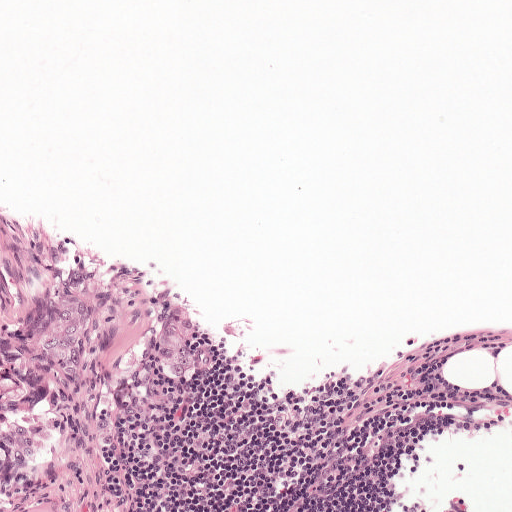
This is a crop of a whole-slide image: an H&E-stained breast-cancer sentinel lymph node section at roughly 10× magnification (the crop spans about 0.5 mm).
Outlines of four tumour regions, largest first (closed clockwise paths, crop pixels): region 1: (78, 265), (94, 282), (94, 354), (86, 378), (62, 378), (42, 367), (31, 345), (35, 321), (44, 299); region 2: (172, 303), (192, 310), (196, 329), (198, 367), (183, 379), (166, 371), (154, 355), (154, 336), (159, 318); region 3: (0, 421), (24, 421), (42, 432), (44, 456), (31, 475), (6, 482), (0, 491); region 4: (105, 412), (113, 418), (113, 444), (105, 448), (92, 429), (97, 415).
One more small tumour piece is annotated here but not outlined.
About 5% of the image area is annotated as tumour.